Question: 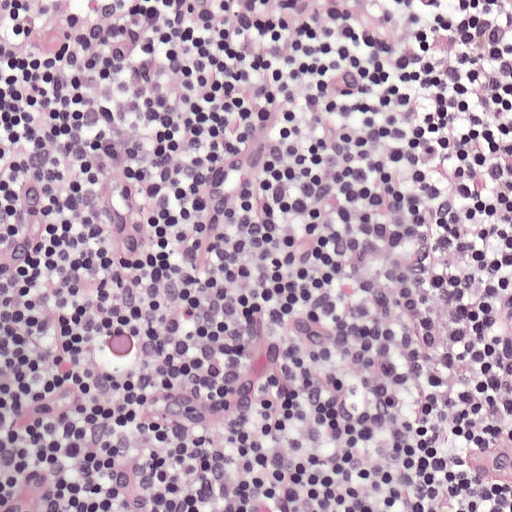
Which magnification is this H&E lymph node field most likely shown at?

Choices:
 (A) about 5×
 (B) about 2.5×
 (C) about 10×
 (D) about 20×
 (E) about 40×

Answer: (D) about 20×
This is a crop of a whole-slide image: an H&E-stained breast-cancer sentinel lymph node section at roughly 20× magnification (the crop spans about 0.25 mm).